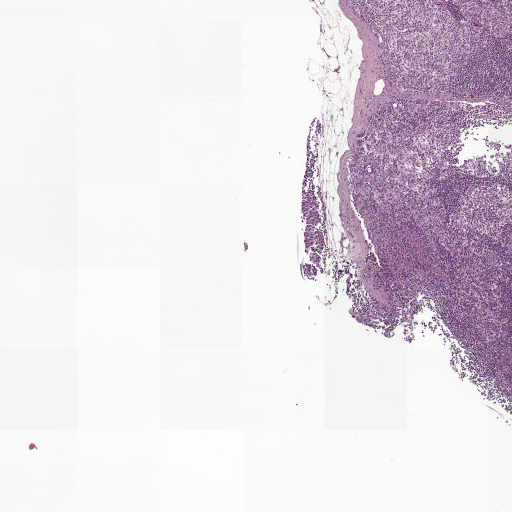
Lymph node section stained with H&E, from a whole-slide image of a breast-cancer sentinel node. Magnification about 2.5×, about 2.0 mm across the frame.
Tumour region outline (a closed clockwise path, crop pixels): (311, 189), (318, 197), (320, 203), (322, 221), (318, 228), (325, 238), (325, 245), (316, 254), (317, 263), (309, 262), (310, 251), (302, 244), (302, 233), (304, 226), (301, 195), (305, 190).
Under 5% of the image area is annotated as tumour.